H&E-stained section of a sentinel lymph node (breast cancer), from a whole-slide image, viewed at about 20×: the field is about 0.25 mm across.
Image:
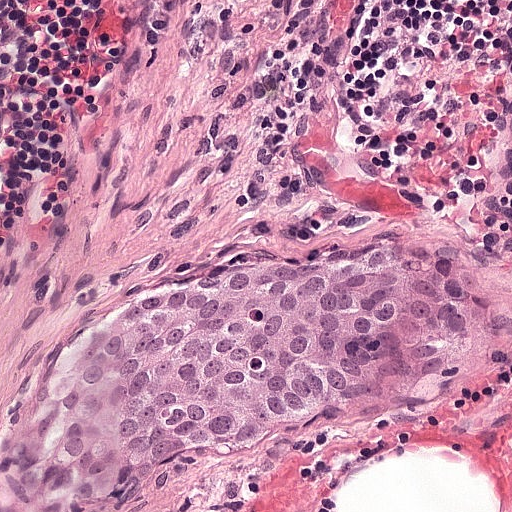
Question:
Does this lymph node field contain metastatic tumour?
Answer:
Yes.
The outlined metastatic tumour's edge, as a closed clockwise path of 13 points: (438, 237), (470, 250), (482, 285), (436, 370), (304, 430), (201, 454), (96, 511), (18, 511), (27, 440), (122, 311), (201, 289), (272, 254), (356, 259).
The annotated tumour makes up about 25% of the crop.